Lymph node section stained with H&E, from a whole-slide image of a breast-cancer sentinel node. Magnification about 5×, about 1 mm across the frame.
Question: 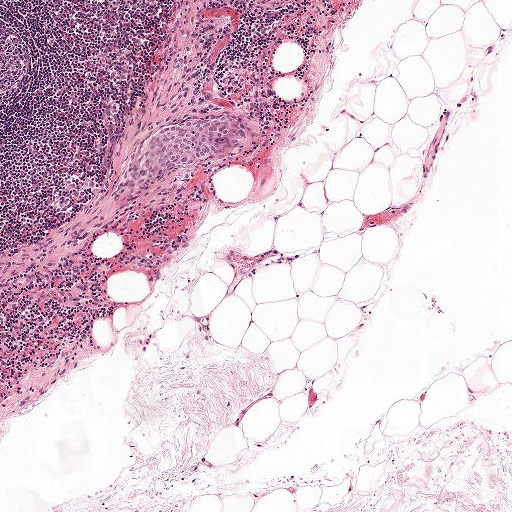
Estimate the proportion of this field that is metastatic tumour.

Choices:
 (A) about 5% or less
 (B) about 25% to 45%
 (C) about 10% to 20%
 (D) about 50% or more
 (E) none: no tumour is outlined

Answer: (A) about 5% or less
Under 5% of the field is tumour.
One metastatic tumour region; its boundary, reduced to 14 corners and listed clockwise: (238, 113), (246, 116), (249, 125), (238, 146), (205, 161), (179, 167), (158, 177), (149, 184), (132, 185), (134, 166), (159, 131), (179, 126), (196, 117), (218, 118).